A 0.5-mm field of an H&E-stained sentinel lymph node from a breast-cancer patient (whole-slide image), shown at about 10×.
Question: 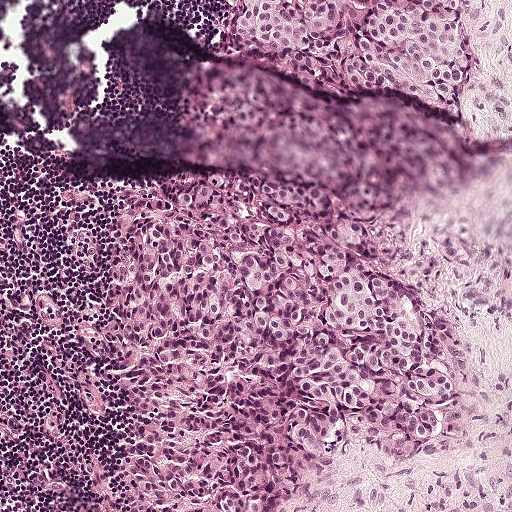
What fraction of the image area is metastatic tumour?

Choices:
 (A) about 50% or more
 (B) none: no tumour is outlined
 (C) about 10% to 20%
 (D) about 25% to 45%
 (E) about 5% or less

Answer: (D) about 25% to 45%
About 40% of the field is tumour.
Two metastatic tumour regions, each outlined as a closed clockwise path in crop pixels (x, y), largest first: region 1: (154, 178), (228, 180), (300, 188), (359, 206), (376, 264), (433, 306), (463, 358), (464, 400), (436, 458), (394, 461), (352, 437), (276, 511), (144, 511), (111, 246), (122, 194); region 2: (461, 0), (468, 64), (457, 114), (397, 94), (338, 90), (271, 70), (233, 36), (235, 3).